A 0.25-mm field of an H&E-stained sentinel lymph node from a breast-cancer patient (whole-slide image), shown at about 20×.
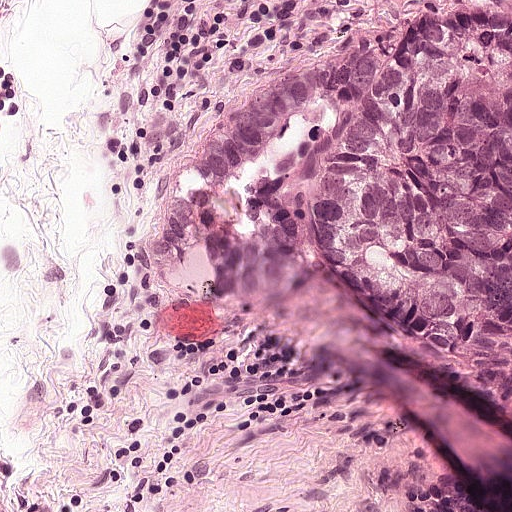
Metastatic tumour outline, simplified to 12 points and listed clockwise in crop pixels (x, y): (470, 1), (511, 15), (511, 356), (388, 394), (338, 392), (215, 328), (186, 265), (186, 224), (165, 206), (222, 112), (267, 74), (386, 15).
About 40% of this field is tumour.